Image:
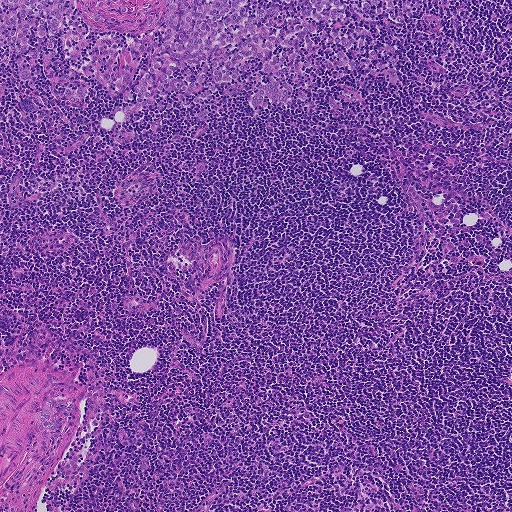
Lymph node section stained with H&E, from a whole-slide image of a breast-cancer sentinel node. Magnification about 5×, about 0.93 mm across the frame.
Question:
Outline the metastatic carcinoma in this image, as closed paths of (x, y) pixel coordinates.
Answer:
Boundaries of two metastatic tumour regions, simplified and listed clockwise, largest first: region 1: (0, 0), (421, 4), (401, 24), (343, 11), (342, 32), (392, 47), (392, 85), (359, 62), (333, 78), (339, 57), (310, 37), (312, 66), (282, 81), (310, 98), (250, 114), (251, 77), (272, 73), (249, 58), (230, 85), (248, 90), (203, 99), (194, 137), (192, 93), (111, 116), (121, 95), (82, 67), (121, 33), (78, 16), (81, 59), (60, 27), (51, 58), (50, 12), (44, 22), (42, 38), (2, 47); region 2: (77, 86), (82, 87), (84, 90), (85, 98), (84, 102), (80, 104), (71, 103), (68, 99), (64, 92), (67, 88), (74, 93), (76, 90).
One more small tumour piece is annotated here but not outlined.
The annotated tumour makes up about 10% of the crop.